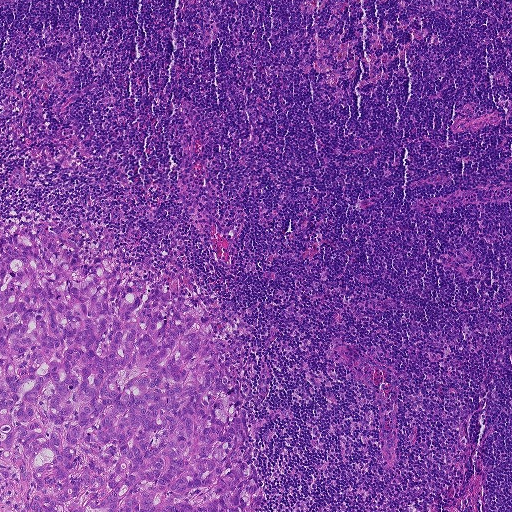
Lymph node section stained with H&E, from a whole-slide image of a breast-cancer sentinel node. Magnification about 5×, about 0.93 mm across the frame.
The outlined metastatic tumour's edge, as a closed clockwise path of 21 points: (0, 228), (32, 240), (46, 265), (53, 250), (66, 259), (76, 278), (102, 255), (120, 269), (121, 293), (136, 279), (146, 282), (149, 304), (165, 288), (177, 305), (208, 310), (209, 339), (226, 343), (211, 360), (243, 390), (258, 511), (0, 511).
Tumour covers about 20% of the frame.